Image:
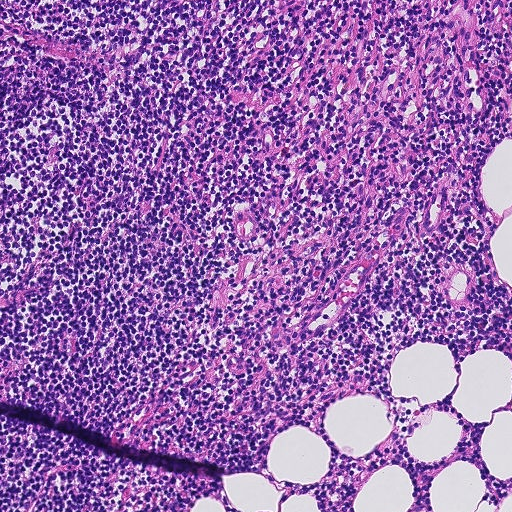
This is a crop of a whole-slide image: an H&E-stained breast-cancer sentinel lymph node section at roughly 10× magnification (the crop spans about 0.46 mm).
Question:
Does this lymph node field contain metastatic tumour?
Answer:
No. No metastatic tumour is outlined in this field.